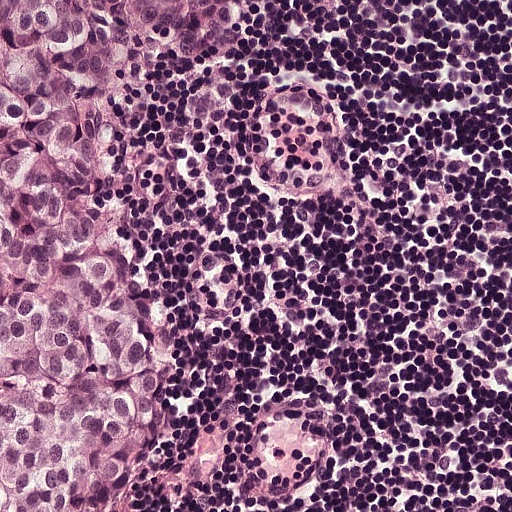
A 0.25-mm field of an H&E-stained sentinel lymph node from a breast-cancer patient (whole-slide image), shown at about 20×.
The outlined metastatic tumour's edge, as a closed clockwise path of 7 points: (0, 0), (189, 0), (112, 88), (114, 210), (160, 348), (152, 511), (0, 511).
About 25% of this field is tumour.